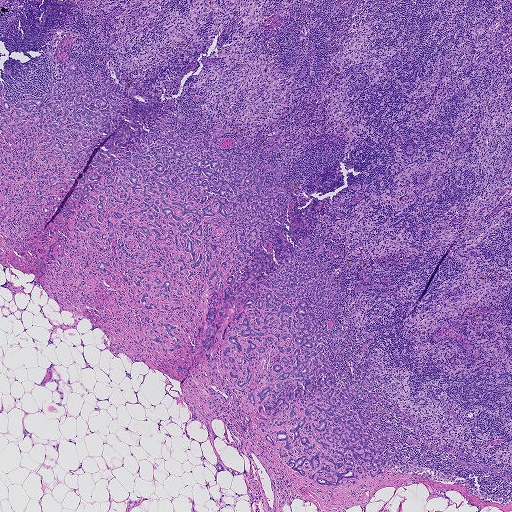
A 1.9-mm field of an H&E-stained sentinel lymph node from a breast-cancer patient (whole-slide image), shown at about 2.5×.
Two metastatic tumour regions, each outlined as a closed clockwise path in crop pixels (x, y), largest first: region 1: (270, 136), (273, 136), (273, 138), (273, 141), (270, 145), (270, 146), (275, 146), (277, 147), (277, 149), (276, 151), (274, 150), (271, 153), (266, 156), (261, 156), (262, 153), (263, 151), (265, 149), (269, 147), (269, 145), (267, 144), (266, 141), (268, 137); region 2: (191, 405), (193, 406), (195, 407), (196, 410), (194, 412), (196, 414), (196, 420), (194, 421), (191, 421), (191, 415), (193, 412), (191, 412), (189, 407).
One more annotated tumour region covers about 30% of the frame and lies across most of its width and height.
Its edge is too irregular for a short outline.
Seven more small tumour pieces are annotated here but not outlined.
About 30% of the image area is annotated as tumour.